Question: 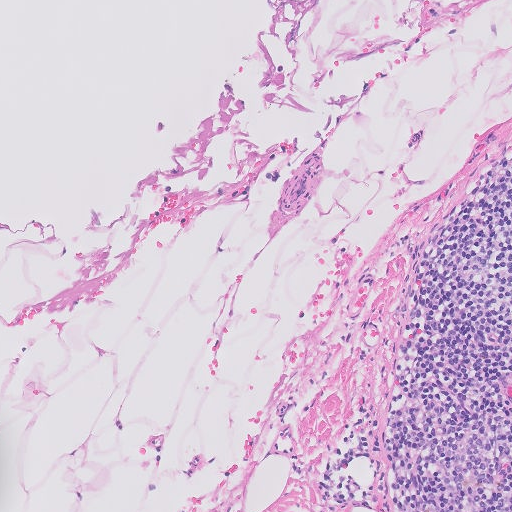
At roughly what magnification is this field shown?

Choices:
 (A) about 40×
 (B) about 20×
 (C) about 5×
 (D) about 10×
 (E) about 2.5×

Answer: (D) about 10×
H&E-stained section of a sentinel lymph node (breast cancer), from a whole-slide image, viewed at about 10×: the field is about 0.51 mm across.